Image:
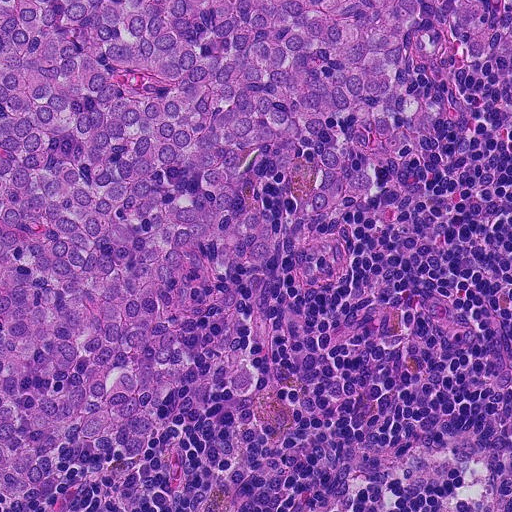
Lymph node section stained with H&E, from a whole-slide image of a breast-cancer sentinel node. Magnification about 20×, about 0.23 mm across the frame.
Question:
Does this lymph node field contain metastatic tumour?
Answer:
Yes.
One metastatic tumour region; its boundary, reduced to 20 corners and listed clockwise: (0, 0), (511, 0), (511, 18), (472, 61), (442, 60), (430, 88), (442, 116), (426, 142), (364, 162), (377, 190), (355, 212), (295, 214), (260, 186), (284, 247), (192, 306), (176, 334), (184, 394), (149, 445), (63, 460), (0, 503).
About 55% of the image area is annotated as tumour.